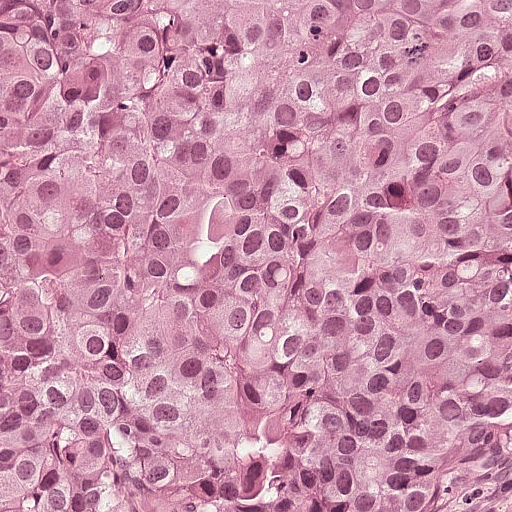
H&E-stained section of a sentinel lymph node (breast cancer), from a whole-slide image, viewed at about 20×: the field is about 0.25 mm across.
Metastatic tumour covers the whole field.
Over 95% of the image area is annotated as tumour.